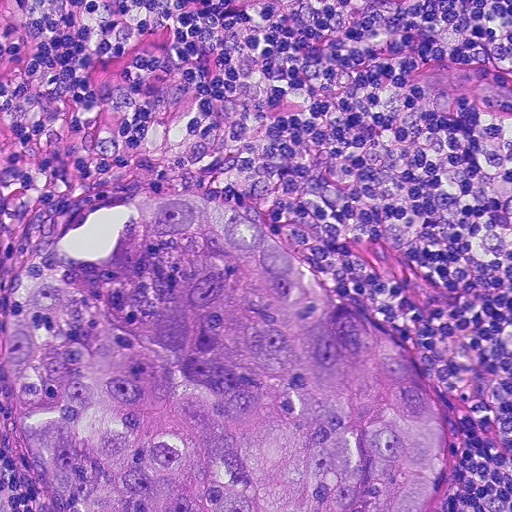
A 0.23-mm field of an H&E-stained sentinel lymph node from a breast-cancer patient (whole-slide image), shown at about 20×.
Question: Describe where the metastatic carcinoma lies in this crop.
Answer: Tumour region outline (a closed clockwise path, crop pixels): (178, 196), (270, 235), (410, 360), (438, 432), (438, 482), (421, 511), (68, 511), (38, 476), (6, 352), (24, 278), (78, 222).
Tumour covers about 40% of the frame.